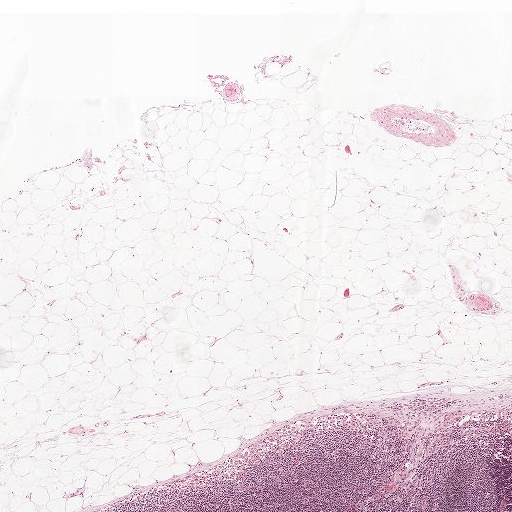
H&E-stained section of a sentinel lymph node (breast cancer), from a whole-slide image, viewed at about 2.5×: the field is about 2.0 mm across.
Question: Describe where the metastatic carcinoma lies in this crop.
Answer: Boundaries of two metastatic tumour regions, simplified and listed clockwise, largest first: region 1: (462, 411), (463, 416), (460, 421), (444, 428), (440, 433), (431, 436), (436, 424), (442, 420), (444, 416), (452, 412); region 2: (415, 419), (418, 420), (419, 420), (419, 426), (416, 427), (410, 436), (407, 437), (402, 437), (401, 434), (402, 431), (402, 422), (403, 421), (406, 420), (411, 422).
Under 5% of this field is tumour.